Image:
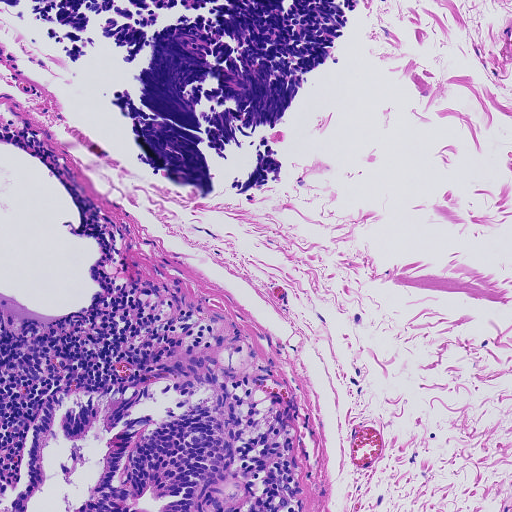
H&E-stained section of a sentinel lymph node (breast cancer), from a whole-slide image, viewed at about 10×: the field is about 0.46 mm across.
Question:
Which parts of this field are metastatic tumour?
Answer:
The outlined metastatic tumour's edge, as a closed clockwise path of 14 points: (226, 331), (230, 340), (218, 364), (240, 422), (240, 477), (249, 493), (236, 507), (0, 511), (0, 481), (14, 490), (26, 438), (56, 390), (125, 384), (196, 353).
About 10% of this field is tumour.

Image:
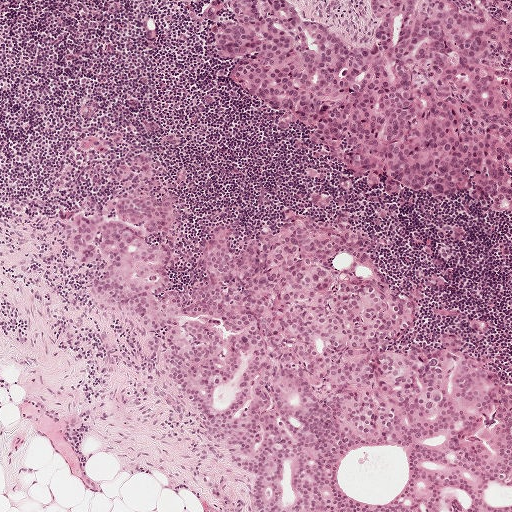
A 1-mm field of an H&E-stained sentinel lymph node from a breast-cancer patient (whole-slide image), shown at about 5×.
Question:
Which parts of this field are metastatic tumour?
Answer:
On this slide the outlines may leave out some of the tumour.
Boundaries of two metastatic tumour regions, simplified and listed clockwise, largest first: region 1: (157, 184), (176, 202), (166, 291), (181, 292), (217, 224), (239, 245), (284, 210), (347, 211), (414, 307), (386, 349), (454, 332), (511, 378), (511, 511), (256, 511), (246, 469), (201, 434), (144, 320), (93, 302), (63, 236), (78, 210), (104, 217); region 2: (209, 0), (286, 0), (360, 48), (374, 26), (369, 1), (511, 0), (511, 219), (476, 205), (466, 191), (451, 201), (419, 188), (394, 198), (362, 186), (345, 163), (306, 141), (301, 125), (280, 132), (274, 113), (246, 99), (229, 64), (217, 58), (215, 30), (202, 16).
About 50% of the image area is annotated as tumour.

Image:
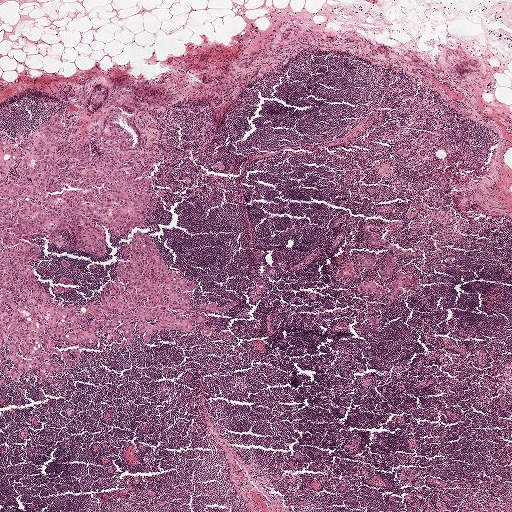
This is a crop of a whole-slide image: an H&E-stained breast-cancer sentinel lymph node section at roughly 2.5× magnification (the crop spans about 2.0 mm).
Question:
Which parts of this field are metastatic tumour?
Answer:
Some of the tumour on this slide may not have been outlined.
Boundaries of eight metastatic tumour regions, simplified and listed clockwise, largest first: region 1: (130, 104), (143, 142), (114, 152), (153, 178), (146, 214), (122, 237), (102, 224), (98, 255), (69, 229), (59, 230), (65, 245), (38, 237), (35, 276), (64, 305), (102, 298), (144, 230), (196, 279), (183, 314), (208, 321), (145, 342), (136, 326), (131, 345), (105, 342), (100, 328), (79, 363), (58, 357), (64, 373), (52, 383), (31, 370), (2, 384), (0, 136), (22, 143), (58, 112), (52, 156), (86, 140), (94, 155), (108, 111); region 2: (406, 272), (415, 275), (417, 282), (415, 286), (406, 285), (404, 287), (408, 288), (410, 291), (393, 299), (390, 297), (391, 288), (398, 273); region 3: (391, 253), (394, 255), (395, 267), (390, 278), (381, 280), (378, 277), (378, 272), (386, 256); region 4: (374, 282), (387, 289), (389, 292), (389, 294), (377, 298), (375, 296), (377, 291), (371, 294), (363, 292), (358, 289), (360, 283); region 5: (101, 87), (104, 87), (106, 90), (106, 99), (102, 105), (90, 113), (87, 108), (95, 91); region 6: (350, 260), (353, 261), (356, 269), (356, 278), (346, 278), (336, 281), (334, 280), (335, 274), (344, 266), (346, 263); region 7: (371, 253), (375, 256), (374, 269), (366, 270), (361, 267), (356, 259), (356, 254), (365, 255); region 8: (214, 302), (218, 304), (219, 305), (218, 311), (216, 312), (204, 310), (200, 308), (201, 305), (210, 304).
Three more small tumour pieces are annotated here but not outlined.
About 15% of the image area is annotated as tumour.

Image:
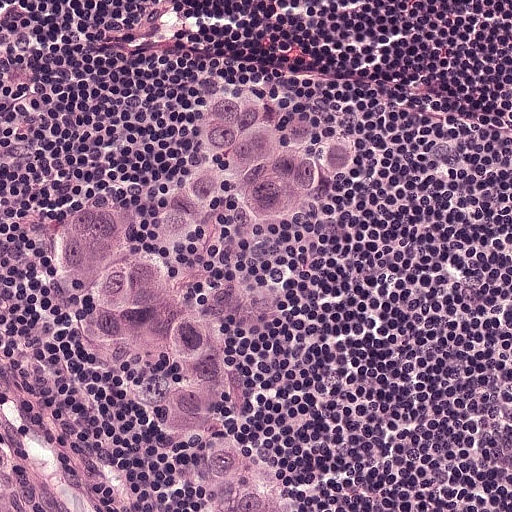
Lymph node section stained with H&E, from a whole-slide image of a breast-cancer sentinel node. Magnification about 20×, about 0.25 mm across the frame.
Question:
Which parts of this field are metastatic tumour?
Answer:
Outlines of two tumour regions, largest first (closed clockwise paths, crop pixels): region 1: (200, 91), (254, 91), (303, 128), (359, 142), (359, 165), (312, 224), (263, 230), (246, 248), (268, 322), (238, 362), (300, 511), (198, 511), (198, 490), (160, 418), (86, 364), (50, 299), (35, 236), (72, 199), (144, 202), (186, 185), (200, 170); region 2: (0, 455), (1, 458), (10, 461), (10, 464), (15, 464), (26, 476), (32, 478), (46, 498), (50, 498), (50, 506), (51, 511), (0, 511).
The annotated tumour makes up about 25% of the crop.